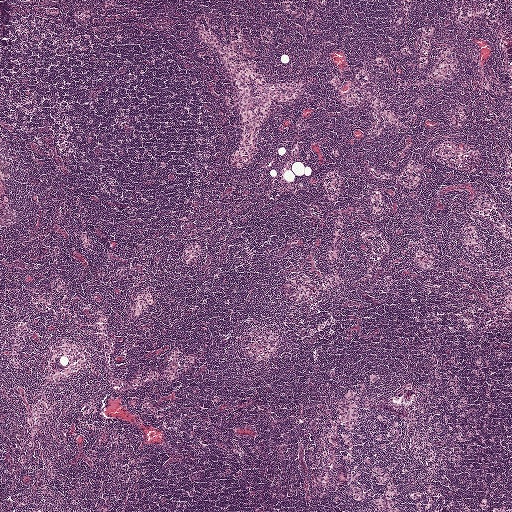
Lymph node section stained with H&E, from a whole-slide image of a breast-cancer sentinel node. Magnification about 2.5×, about 2.0 mm across the frame.
The outlined metastatic tumour's edge, as a closed clockwise path of 21 points: (378, 374), (379, 379), (370, 396), (374, 404), (388, 410), (396, 434), (374, 449), (373, 457), (391, 464), (399, 484), (419, 483), (434, 493), (445, 511), (374, 511), (352, 487), (339, 457), (328, 443), (328, 429), (338, 401), (347, 388), (364, 376).
About 5% of this field is tumour.